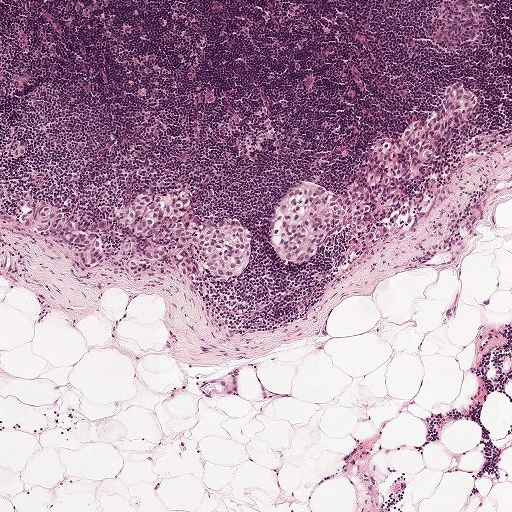
This is a crop of a whole-slide image: an H&E-stained breast-cancer sentinel lymph node section at roughly 5× magnification (the crop spans about 1 mm).
Boundaries of three metastatic tumour regions, simplified and listed clockwise, largest first: region 1: (454, 78), (468, 80), (480, 91), (480, 104), (435, 158), (410, 176), (395, 214), (397, 227), (367, 255), (347, 253), (350, 238), (344, 226), (302, 264), (289, 265), (274, 257), (270, 232), (288, 185), (309, 179), (334, 192), (352, 187), (375, 141), (404, 132), (440, 104); region 2: (169, 185), (194, 194), (200, 219), (232, 219), (250, 228), (250, 255), (236, 280), (222, 282), (210, 277), (201, 283), (190, 282), (173, 251), (157, 261), (144, 276), (134, 278), (126, 272), (120, 257), (117, 211), (124, 202), (148, 186); region 3: (50, 199), (80, 219), (106, 217), (107, 229), (98, 232), (101, 233), (107, 247), (105, 261), (94, 264), (84, 264), (79, 255), (69, 246), (36, 233), (22, 224), (18, 219), (22, 210).
Tumour covers about 10% of the frame.